H&E-stained section of a sentinel lymph node (breast cancer), from a whole-slide image, viewed at about 5×: the field is about 1 mm across.
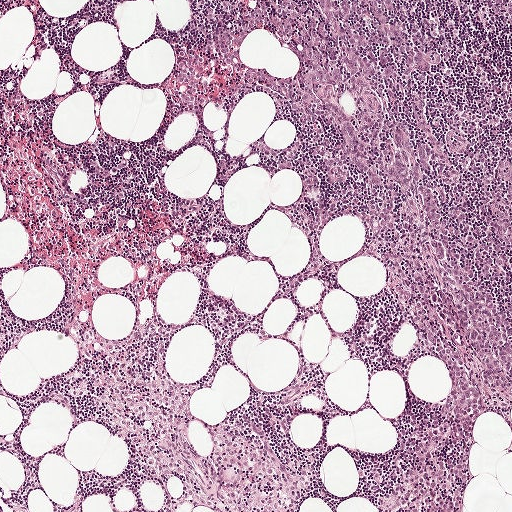
Metastatic tumour is annotated in this field.
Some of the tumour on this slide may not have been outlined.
The outlined metastatic tumour's edge, as a closed clockwise path of 20 points: (511, 0), (511, 401), (479, 409), (463, 511), (438, 511), (454, 378), (422, 360), (380, 260), (294, 289), (294, 280), (314, 257), (286, 209), (303, 189), (268, 177), (254, 148), (290, 149), (296, 124), (257, 93), (171, 110), (186, 1).
The annotated tumour makes up about 30% of the crop.